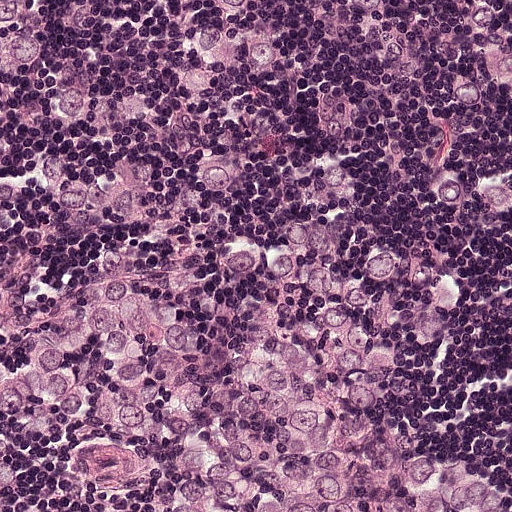
A 0.25-mm field of an H&E-stained sentinel lymph node from a breast-cancer patient (whole-slide image), shown at about 20×.
This field holds annotated metastatic tumour.
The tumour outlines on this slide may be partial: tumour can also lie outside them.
Metastatic tumour outline, simplified to 9 points and listed clockwise in crop pixels (x, y): (0, 3), (63, 23), (154, 83), (266, 131), (376, 206), (456, 290), (459, 416), (511, 511), (0, 511).
The annotated tumour makes up about 70% of the crop.